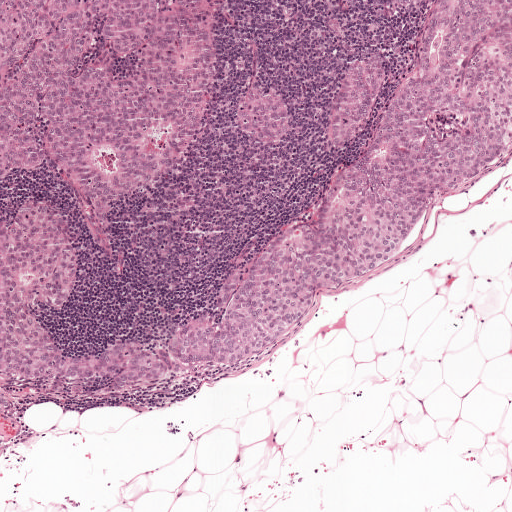
H&E-stained section of a sentinel lymph node (breast cancer), from a whole-slide image, viewed at about 5×: the field is about 1 mm across.
Five metastatic tumour regions, each outlined as a closed clockwise path in crop pixels (x, y), largest first: region 1: (435, 0), (511, 0), (511, 146), (433, 205), (392, 262), (315, 293), (254, 359), (125, 400), (56, 399), (10, 384), (15, 412), (0, 413), (0, 216), (5, 222), (37, 197), (72, 224), (75, 292), (59, 308), (36, 304), (70, 351), (182, 324), (244, 256), (322, 206), (362, 149); region 2: (0, 0), (221, 0), (219, 86), (195, 156), (181, 174), (121, 210), (98, 212), (78, 201), (52, 164), (2, 179); region 3: (373, 49), (386, 59), (385, 74), (360, 130), (350, 142), (336, 147), (322, 141), (333, 96), (348, 69); region 4: (254, 84), (269, 87), (281, 95), (287, 108), (288, 123), (282, 138), (269, 145), (254, 142), (242, 134), (233, 121), (232, 106), (242, 93); region 5: (377, 0), (421, 0), (414, 8), (391, 8).
About 40% of this field is tumour.